H&E-stained section of a sentinel lymph node (breast cancer), from a whole-slide image, viewed at about 2.5×: the field is about 2.0 mm across.
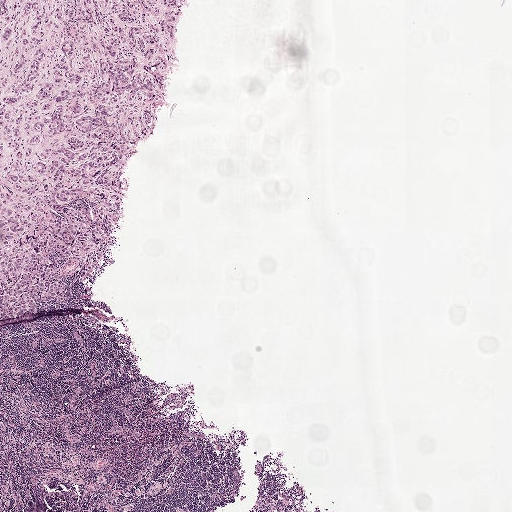
Tumour region outline (a closed clockwise path, crop pixels): (0, 0), (178, 0), (131, 132), (119, 216), (84, 282), (78, 272), (63, 277), (67, 299), (0, 316).
Tumour covers about 15% of the frame.